Image:
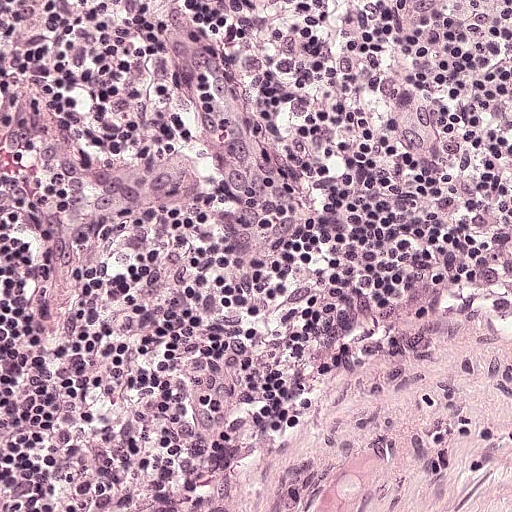
H&E-stained section of a sentinel lymph node (breast cancer), from a whole-slide image, viewed at about 20×: the field is about 0.25 mm across.
Question:
Does this lymph node field contain metastatic tumour?
Answer:
No: no metastatic tumour is outlined anywhere in this field.